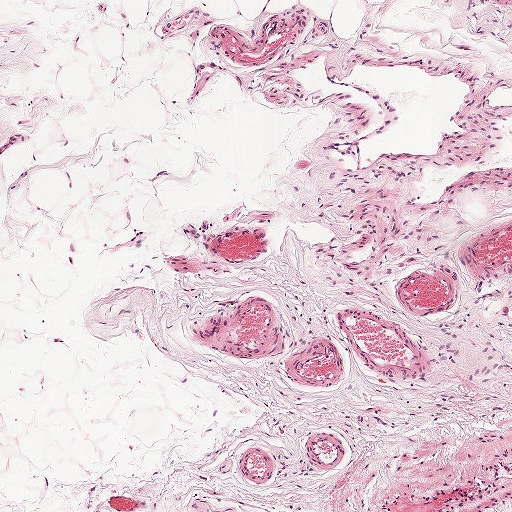
H&E-stained section of a sentinel lymph node (breast cancer), from a whole-slide image, viewed at about 5×: the field is about 1 mm across.